Lymph node section stained with H&E, from a whole-slide image of a breast-cancer sentinel node. Magnification about 5×, about 1 mm across the frame.
Question: 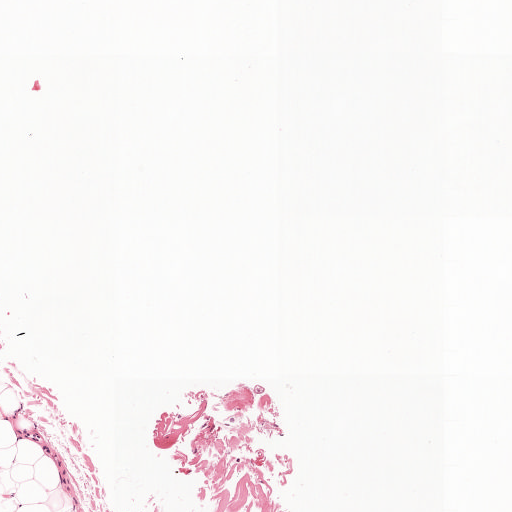
What fraction of the image area is metastatic tumour?

Choices:
 (A) about 5% or less
 (B) none: no tumour is outlined
 (C) about 50% or more
 (D) about 25% to 45%
 (E) about 10% to 20%

Answer: (A) about 5% or less
The outlined metastatic tumour's edge, as a closed clockwise path of 10 points: (229, 416), (232, 416), (241, 416), (241, 418), (240, 423), (236, 423), (230, 423), (227, 422), (221, 422), (223, 419).
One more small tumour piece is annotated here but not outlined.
Under 5% of the field is tumour.